Question: 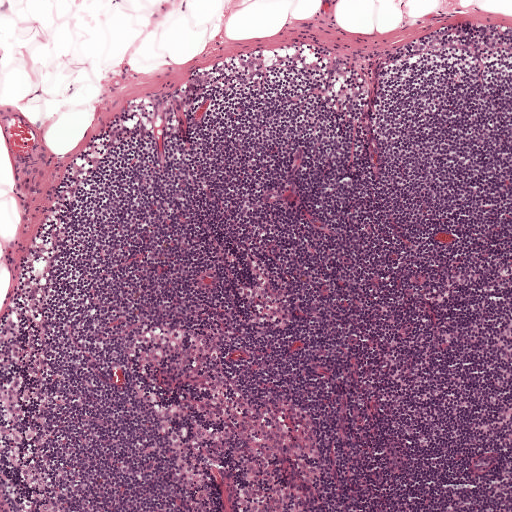
At roughly what magnification is this field shown?

Choices:
 (A) about 5×
 (B) about 40×
 (C) about 10×
 (D) about 2.5×
 (E) about 20×

Answer: (A) about 5×
This is a crop of a whole-slide image: an H&E-stained breast-cancer sentinel lymph node section at roughly 5× magnification (the crop spans about 1 mm).